Image:
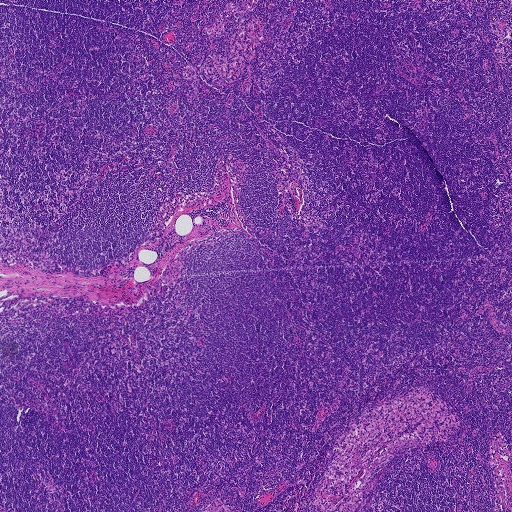
H&E-stained section of a sentinel lymph node (breast cancer), from a whole-slide image, viewed at about 2.5×: the field is about 1.9 mm across.
Question:
Is there metastatic carcinoma in this field?
Answer:
No, this field holds no outlined metastasis.